Image:
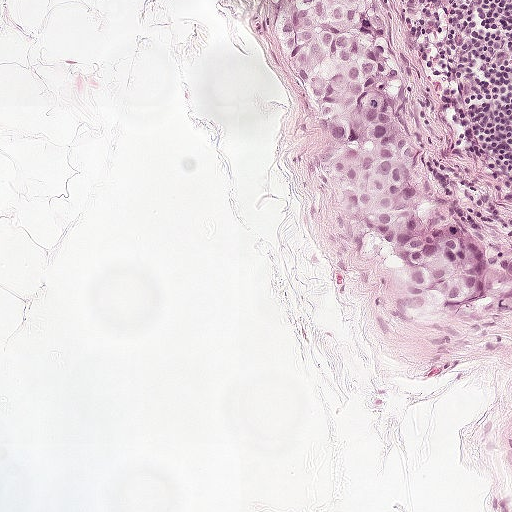
H&E-stained section of a sentinel lymph node (breast cancer), from a whole-slide image, viewed at about 10×: the field is about 0.5 mm across.
Question:
Is any metastatic breast cancer visible in this crop?
Answer:
Yes.
One metastatic tumour region; its boundary, reduced to 12 corners and listed clockwise: (382, 0), (384, 41), (432, 155), (478, 232), (511, 252), (511, 323), (487, 320), (373, 268), (351, 248), (328, 138), (280, 74), (270, 2).
About 15% of the image area is annotated as tumour.